Lymph node section stained with H&E, from a whole-slide image of a breast-cancer sentinel node. Magnification about 20×, about 0.23 mm across the frame.
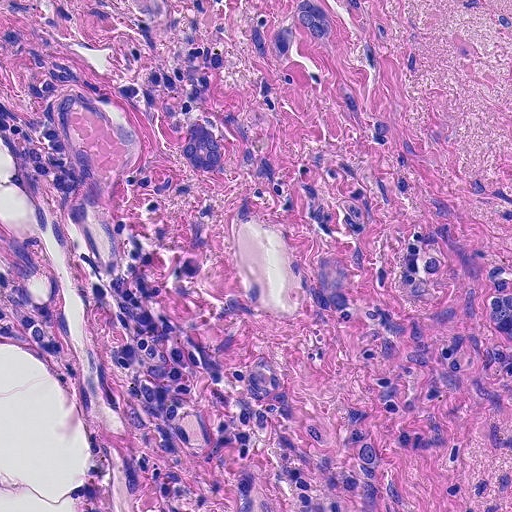
Boundaries of two metastatic tumour regions, simplified and listed clockwise, largest first: region 1: (313, 0), (318, 0), (335, 17), (330, 41), (300, 34), (292, 46), (272, 58), (248, 50), (250, 24), (274, 21), (292, 4); region 2: (500, 259), (504, 274), (511, 281), (511, 344), (494, 337), (488, 314), (491, 284), (488, 260).
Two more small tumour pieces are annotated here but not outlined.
About 5% of the image area is annotated as tumour.